Question: 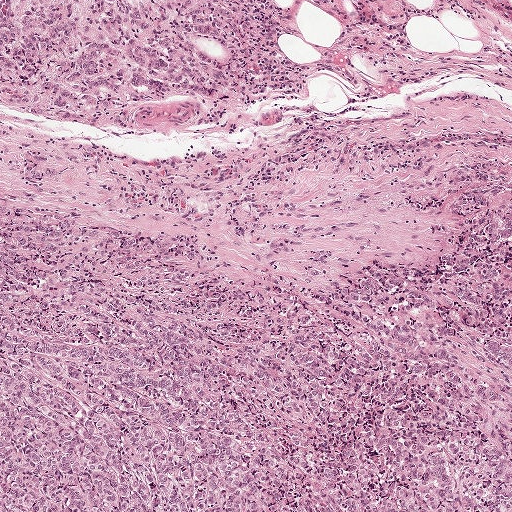
A 1-mm field of an H&E-stained sentinel lymph node from a breast-cancer patient (whole-slide image), shown at about 5×.
What fraction of the image area is metastatic tumour?

Choices:
 (A) about 50% or more
 (B) about 5% or less
 (C) about 25% to 45%
 (D) about 10% to 20%
 (E) none: no tumour is outlined

Answer: (A) about 50% or more
About 80% of the field is tumour.
Boundaries of two metastatic tumour regions, simplified and listed clockwise, largest first: region 1: (0, 152), (76, 185), (182, 208), (400, 198), (510, 170), (511, 511), (0, 511); region 2: (0, 0), (507, 0), (475, 39), (378, 57), (259, 119), (122, 142), (6, 140).